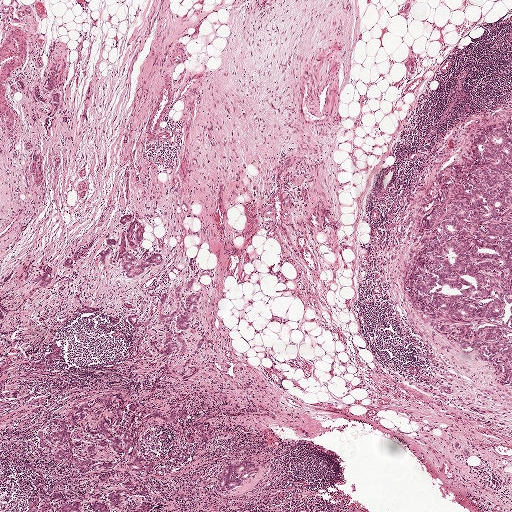
A 2.0-mm field of an H&E-stained sentinel lymph node from a breast-cancer patient (whole-slide image), shown at about 2.5×.
Outlines of the eight largest metastatic tumour regions, each a closed clockwise path in crop pixels (x, y), largest first: region 1: (511, 120), (511, 388), (412, 313), (403, 288), (408, 250), (442, 180), (476, 137); region 2: (101, 399), (113, 401), (113, 410), (101, 406), (88, 411), (87, 424), (81, 424), (79, 430), (74, 430), (74, 440), (84, 445), (72, 453), (79, 459), (98, 464), (87, 479), (75, 474), (72, 467), (55, 461), (48, 442), (55, 429), (54, 421), (71, 414), (84, 403); region 3: (136, 404), (140, 404), (140, 409), (133, 432), (135, 444), (129, 457), (119, 457), (107, 449), (101, 448), (102, 444), (109, 440), (94, 438), (88, 435), (89, 428), (92, 428), (95, 432), (99, 430), (99, 416), (102, 410), (112, 421), (111, 427), (108, 427), (113, 437), (116, 439), (118, 434), (116, 432), (116, 425), (119, 419), (119, 411), (124, 408), (130, 409); region 4: (194, 279), (194, 282), (190, 288), (190, 292), (192, 293), (196, 293), (200, 296), (197, 311), (192, 315), (192, 322), (184, 334), (187, 352), (180, 357), (179, 344), (176, 342), (174, 324), (172, 323), (169, 327), (165, 327), (158, 319), (159, 300), (161, 295), (165, 293), (167, 296), (161, 311), (166, 315), (171, 314), (175, 309), (174, 290), (178, 286), (181, 292), (180, 309), (182, 310), (186, 299), (183, 289), (184, 280); region 5: (248, 462), (255, 464), (259, 468), (259, 474), (233, 494), (223, 495), (218, 483), (221, 475), (230, 467); region 6: (38, 479), (41, 481), (45, 491), (48, 493), (52, 492), (51, 485), (54, 481), (57, 480), (61, 484), (60, 493), (63, 494), (64, 498), (53, 503), (50, 511), (27, 511), (33, 490), (34, 481); region 7: (126, 251), (140, 258), (157, 252), (160, 253), (162, 260), (162, 265), (150, 264), (148, 268), (144, 268), (143, 273), (130, 278), (124, 276), (121, 268), (119, 267), (119, 257); region 8: (187, 411), (189, 412), (191, 418), (181, 422), (176, 425), (169, 426), (161, 422), (152, 423), (147, 422), (147, 418), (160, 412), (168, 417), (175, 412).
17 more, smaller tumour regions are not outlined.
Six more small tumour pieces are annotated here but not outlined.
Tumour covers about 10% of the frame.